Image:
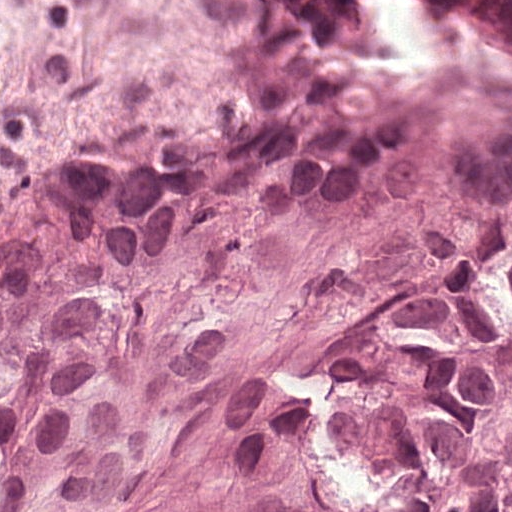
H&E-stained section of a sentinel lymph node (breast cancer), from a whole-slide image, viewed at about 40×: the field is about 0.12 mm across.
Question:
Show where the tumour is in this image.
Answer:
Boundaries of two metastatic tumour regions, simplified and listed clockwise, largest first: region 1: (511, 219), (511, 409), (459, 494), (437, 511), (114, 511), (156, 475), (184, 425), (265, 375), (340, 284), (387, 256); region 2: (100, 215), (128, 218), (128, 296), (103, 358), (90, 380), (81, 383), (37, 511), (0, 511), (0, 280), (19, 274).
About 35% of this field is tumour.